Image:
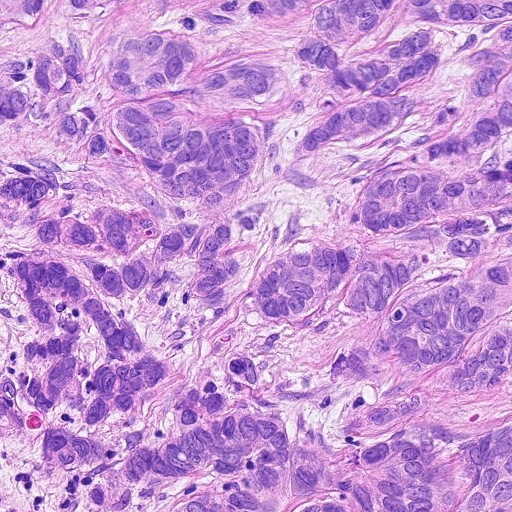
H&E-stained section of a sentinel lymph node (breast cancer), from a whole-slide image, viewed at about 20×: the field is about 0.23 mm across.
Question:
Where is the metastatic tumour in this field?
Answer:
Metastatic tumour covers the whole field.
Over 95% of this field is tumour.